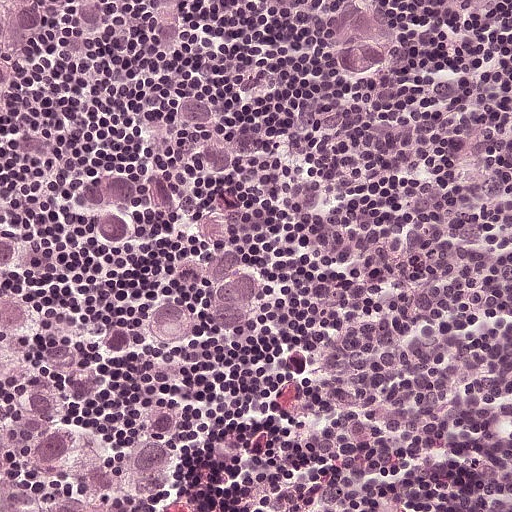
H&E-stained section of a sentinel lymph node (breast cancer), from a whole-slide image, viewed at about 20×: the field is about 0.25 mm across.
This field holds annotated metastatic tumour.
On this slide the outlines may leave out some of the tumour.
Outlines of two tumour regions, largest first (closed clockwise paths, crop pixels): region 1: (0, 175), (28, 191), (111, 202), (234, 294), (242, 329), (218, 363), (123, 395), (94, 432), (96, 460), (161, 438), (172, 506), (0, 511); region 2: (0, 0), (408, 0), (386, 45), (392, 91), (374, 124), (304, 95), (226, 29), (190, 52), (184, 74), (194, 106), (236, 164), (231, 194), (214, 207), (185, 206), (161, 191), (93, 112), (64, 92), (38, 87), (2, 98).
The annotated tumour makes up about 40% of the crop.